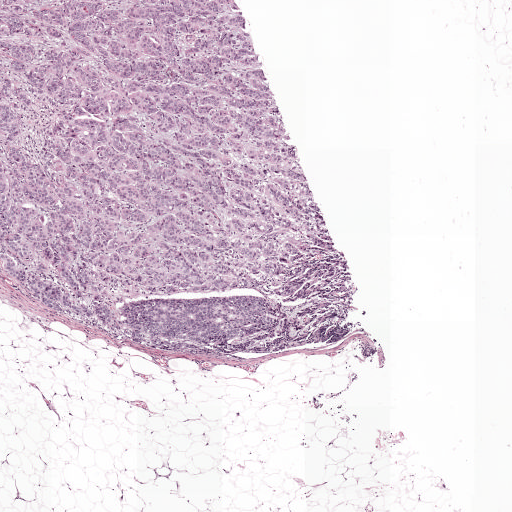
Lymph node section stained with H&E, from a whole-slide image of a breast-cancer sentinel node. Magnification about 2.5×, about 2.0 mm across the frame.
Tumour region outline (a closed clockwise path, crop pixels): (0, 0), (240, 0), (356, 284), (360, 310), (348, 323), (375, 345), (362, 359), (355, 338), (227, 359), (147, 347), (51, 313), (5, 276).
The annotated tumour makes up about 40% of the crop.